Question: 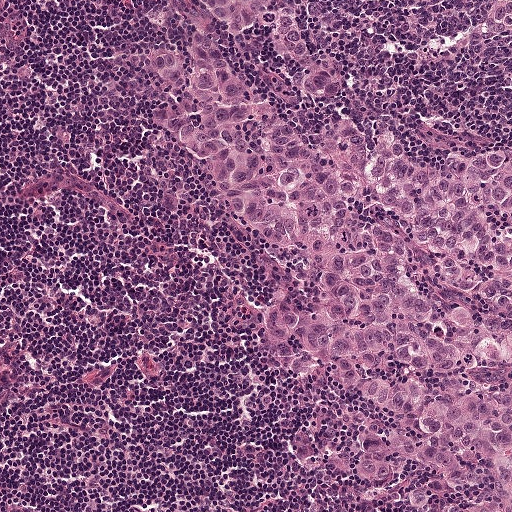
A 0.5-mm field of an H&E-stained sentinel lymph node from a breast-cancer patient (whole-slide image), shown at about 10×.
What fraction of the image area is metastatic tumour?

Choices:
 (A) about 5% or less
 (B) about 50% or more
 (C) about 25% to 45%
 (D) about 10% to 20%
 (E) none: no tumour is outlined

Answer: (B) about 50% or more
About 55% of the field is tumour.
The outlined metastatic tumour's edge, as a closed clockwise path of 10 points: (511, 0), (511, 511), (367, 511), (356, 501), (317, 417), (248, 348), (242, 308), (253, 253), (162, 150), (136, 1).